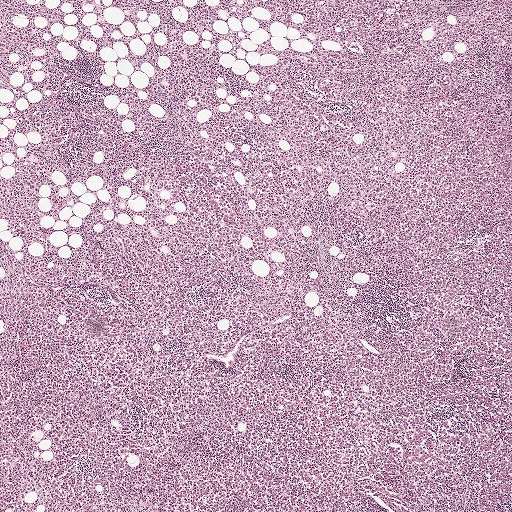
This is a crop of a whole-slide image: an H&E-stained breast-cancer sentinel lymph node section at roughly 2.5× magnification (the crop spans about 2.0 mm).
This field holds annotated metastatic tumour.
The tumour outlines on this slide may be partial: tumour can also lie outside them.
Outlines of eight tumour regions, largest first (closed clockwise paths, crop pixels): region 1: (454, 77), (504, 120), (502, 158), (487, 178), (472, 227), (454, 244), (403, 251), (347, 235), (325, 218), (300, 178), (278, 125), (278, 92), (289, 89), (340, 114); region 2: (203, 150), (226, 167), (266, 161), (278, 166), (299, 200), (298, 248), (290, 268), (299, 291), (287, 313), (244, 331), (224, 348), (148, 356), (122, 327), (112, 268), (130, 240), (193, 222), (194, 212), (168, 181), (178, 159); region 3: (319, 319), (359, 340), (364, 369), (357, 383), (387, 435), (378, 462), (336, 506), (287, 505), (264, 492), (238, 454), (246, 424), (241, 392), (253, 381), (290, 372), (278, 344), (285, 330); region 4: (430, 412), (468, 414), (493, 429), (511, 434), (511, 511), (408, 511), (400, 479), (405, 441), (417, 419); region 5: (511, 181), (511, 374), (507, 370), (505, 357), (496, 341), (495, 318), (486, 300), (488, 237), (486, 212), (491, 198), (503, 185); region 6: (271, 0), (439, 0), (410, 10), (379, 28), (367, 32), (343, 33), (333, 39), (314, 35), (306, 20), (300, 15), (275, 12); region 7: (0, 406), (11, 407), (20, 413), (28, 431), (31, 451), (43, 463), (43, 472), (38, 482), (20, 493), (13, 501), (1, 509); region 8: (36, 162), (41, 177), (38, 188), (41, 198), (38, 208), (42, 213), (40, 219), (48, 232), (48, 238), (41, 242), (34, 241), (26, 244), (18, 236), (10, 236), (9, 230), (5, 229), (6, 222), (0, 218), (0, 175), (8, 177), (17, 168).
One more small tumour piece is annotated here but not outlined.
About 35% of the image area is annotated as tumour.